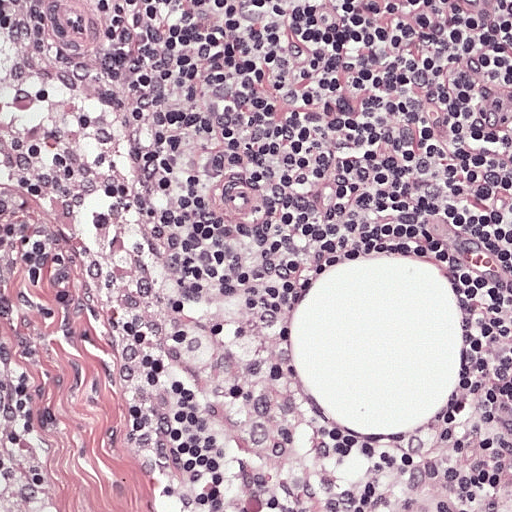
H&E-stained section of a sentinel lymph node (breast cancer), from a whole-slide image, viewed at about 20×: the field is about 0.25 mm across.